Question: 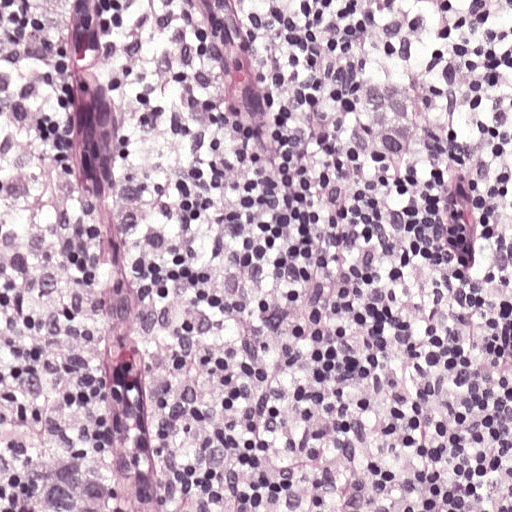
A 0.25-mm field of an H&E-stained sentinel lymph node from a breast-cancer patient (whole-slide image), shown at about 20×.
What fraction of the image area is metastatic tumour?

Choices:
 (A) about 25% to 45%
 (B) about 5% or less
 (C) about 10% to 20%
 (D) about 50% or more
 (E) none: no tumour is outlined

Answer: (B) about 5% or less
About 5% of the field is tumour.
Outlines of three tumour regions, largest first (closed clockwise paths, crop pixels): region 1: (42, 438), (122, 465), (134, 511), (0, 511), (0, 453); region 2: (378, 79), (425, 89), (422, 148), (388, 159), (362, 132), (350, 90); region 3: (0, 0), (106, 0), (99, 14), (56, 50), (11, 52), (0, 38).